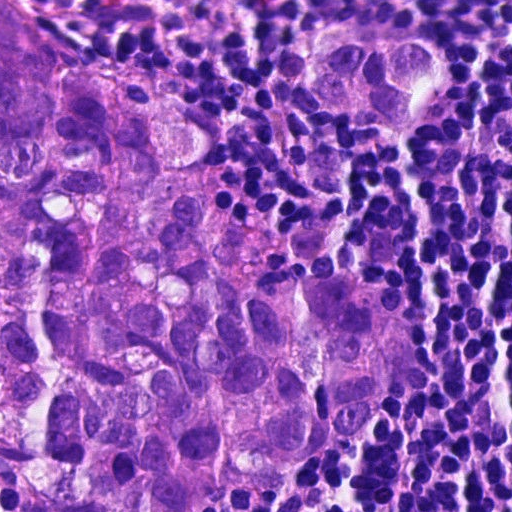
A 0.12-mm field of an H&E-stained sentinel lymph node from a breast-cancer patient (whole-slide image), shown at about 40×.
Two metastatic tumour regions, each outlined as a closed clockwise path in crop pixels (x, y), largest first: region 1: (0, 0), (25, 0), (78, 50), (171, 81), (226, 164), (439, 315), (412, 419), (320, 472), (286, 511), (0, 511); region 2: (311, 21), (406, 26), (457, 50), (451, 100), (385, 134), (328, 121), (299, 71).
About 60% of this field is tumour.